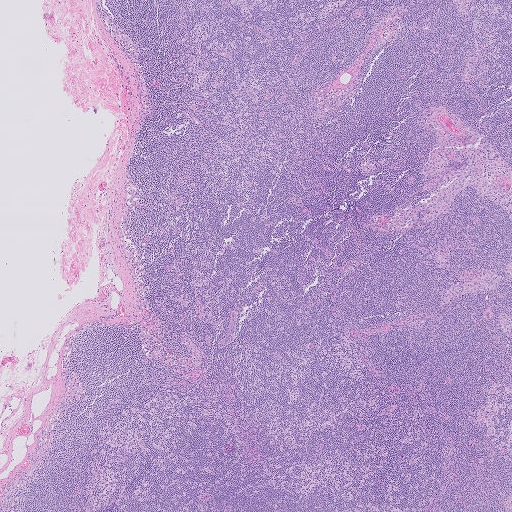
This is a crop of a whole-slide image: an H&E-stained breast-cancer sentinel lymph node section at roughly 2.5× magnification (the crop spans about 2.0 mm).